This is a crop of a whole-slide image: an H&E-stained breast-cancer sentinel lymph node section at roughly 20× magnification (the crop spans about 0.23 mm).
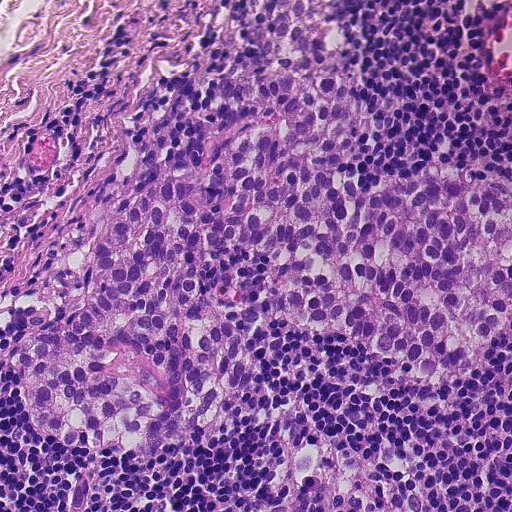
Metastatic tumour outline, simplified to 23 points and listed clockwise in crop pixels (x, y): (266, 0), (344, 0), (372, 42), (357, 80), (402, 102), (340, 168), (360, 188), (445, 162), (508, 177), (511, 342), (424, 386), (345, 332), (267, 320), (227, 431), (150, 459), (40, 436), (14, 358), (30, 312), (72, 318), (112, 215), (262, 116), (218, 93), (260, 50).
The annotated tumour makes up about 45% of the crop.